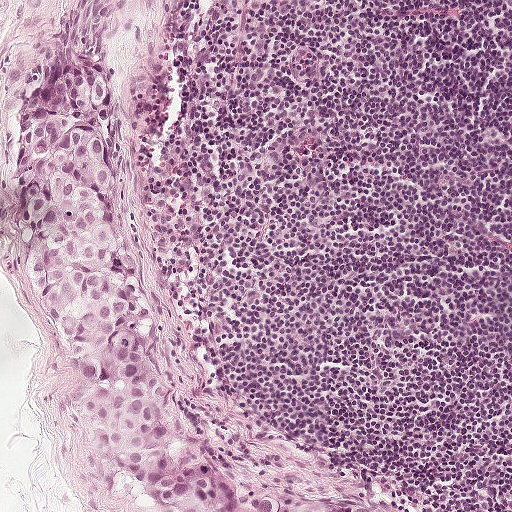
Lymph node section stained with H&E, from a whole-slide image of a breast-cancer sentinel node. Magnification about 10×, about 0.5 mm across the frame.
Metastatic tumour outline, simplified to 14 points and listed clockwise in crop pixels (x, y): (58, 61), (113, 69), (106, 91), (128, 126), (135, 280), (203, 432), (244, 484), (338, 511), (137, 511), (98, 482), (78, 377), (31, 313), (18, 219), (23, 116).
About 20% of the image area is annotated as tumour.